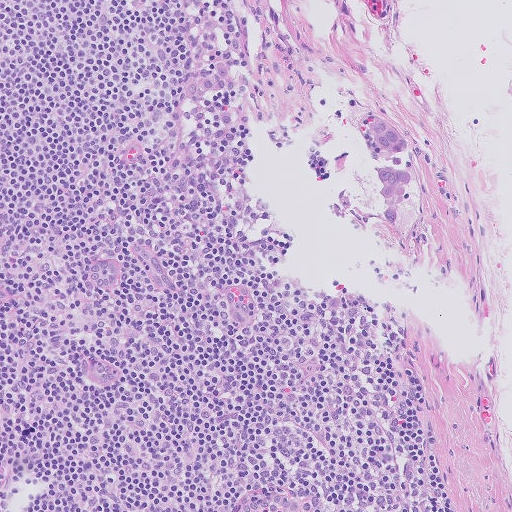
This is a crop of a whole-slide image: an H&E-stained breast-cancer sentinel lymph node section at roughly 10× magnification (the crop spans about 0.51 mm).
Question: Outline the metastatic carcinoma in this image, as closed paths of (x, y) pixel coordinates.
Answer: Two metastatic tumour regions, each outlined as a closed clockwise path in crop pixels (x, y), largest first: region 1: (379, 168), (406, 170), (411, 173), (410, 180), (405, 185), (402, 199), (398, 204), (398, 218), (396, 224), (389, 222), (385, 215), (383, 201), (380, 195), (380, 181), (376, 175); region 2: (374, 115), (380, 118), (398, 133), (408, 147), (401, 156), (401, 164), (394, 166), (390, 156), (382, 155), (368, 131), (365, 125), (366, 118).
Under 5% of this field is tumour.